Question: 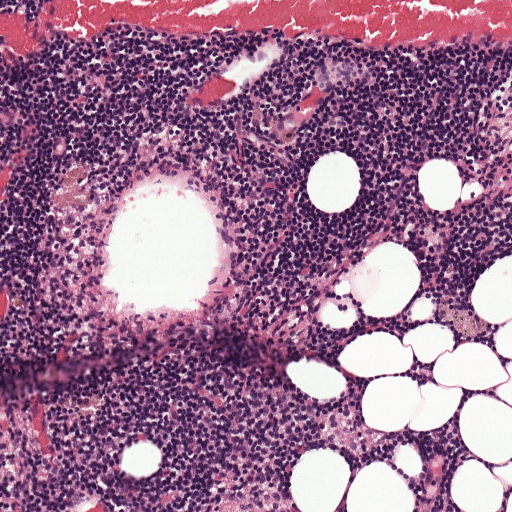
At roughly what magnification is this field shown?

Choices:
 (A) about 10×
 (B) about 2.5×
 (C) about 5×
 (D) about 20×
 (E) about 40×

Answer: (A) about 10×
A 0.5-mm field of an H&E-stained sentinel lymph node from a breast-cancer patient (whole-slide image), shown at about 10×.